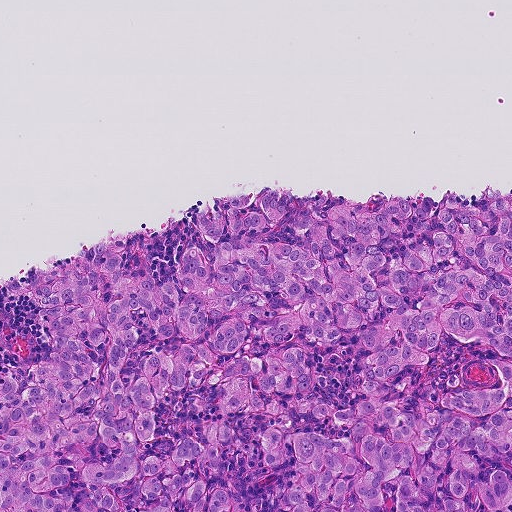
A 0.46-mm field of an H&E-stained sentinel lymph node from a breast-cancer patient (whole-slide image), shown at about 10×.
Metastatic tumour is annotated in this field.
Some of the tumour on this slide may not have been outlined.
Metastatic tumour outline, simplified to 21 points and listed clockwise in crop pixels (x, y): (270, 185), (364, 202), (383, 193), (480, 202), (511, 192), (511, 511), (0, 511), (0, 368), (22, 386), (26, 363), (46, 358), (48, 346), (37, 304), (2, 278), (127, 232), (123, 272), (162, 282), (179, 273), (189, 242), (210, 260), (198, 209).
The annotated tumour makes up about 55% of the crop.